Question: 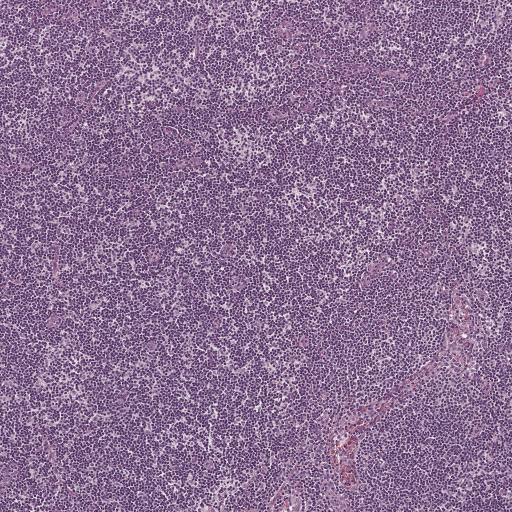
About what magnification does this crop show?

Choices:
 (A) about 40×
 (B) about 5×
 (C) about 10×
 (D) about 20×
 (E) about 2.5×

Answer: (B) about 5×
A 1-mm field of an H&E-stained sentinel lymph node from a breast-cancer patient (whole-slide image), shown at about 5×.